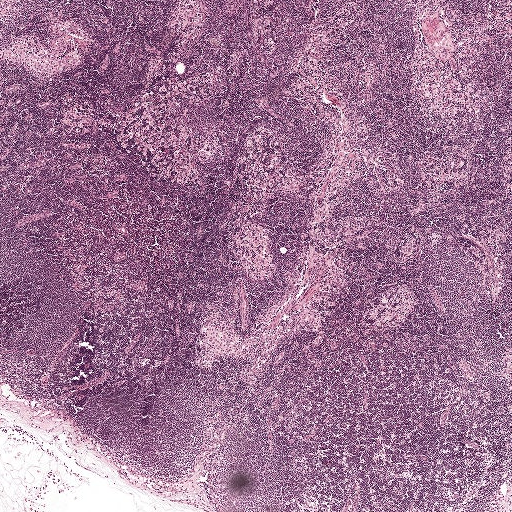
Lymph node section stained with H&E, from a whole-slide image of a breast-cancer sentinel node. Magnification about 2.5×, about 2.0 mm across the frame.